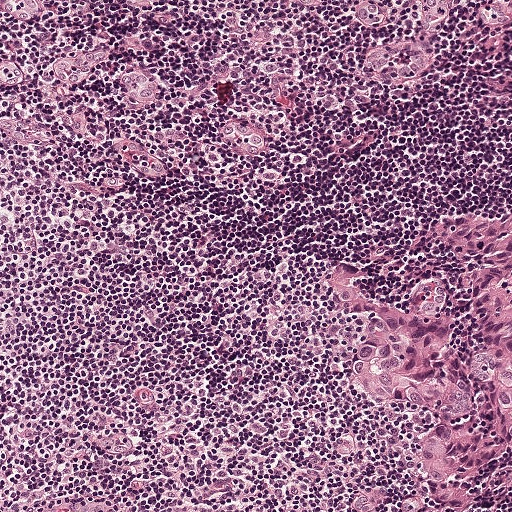
This is a crop of a whole-slide image: an H&E-stained breast-cancer sentinel lymph node section at roughly 10× magnification (the crop spans about 0.5 mm).
The outlined metastatic tumour's edge, as a closed clockwise path of 19 points: (511, 185), (511, 462), (496, 470), (472, 510), (439, 511), (402, 453), (418, 416), (341, 384), (347, 322), (340, 308), (314, 297), (314, 280), (321, 265), (339, 264), (352, 288), (389, 304), (420, 226), (459, 211), (510, 205).
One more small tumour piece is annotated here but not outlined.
Tumour covers about 15% of the frame.